Question: 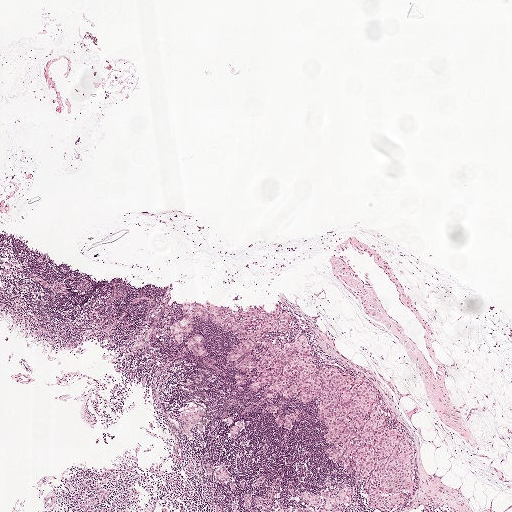
A 2.0-mm field of an H&E-stained sentinel lymph node from a breast-cancer patient (whole-slide image), shown at about 2.5×.
Roughly what share of this field is metastatic tumour?

Choices:
 (A) about 5% or less
 (B) about 25% to 45%
 (C) none: no tumour is outlined
 (D) about 10% to 20%
 (E) about 50% or more

Answer: (A) about 5% or less
About 5% of the field is tumour.
Outlines of seven tumour regions, largest first (closed clockwise paths, crop pixels): region 1: (207, 300), (233, 307), (258, 302), (269, 312), (276, 302), (292, 311), (312, 348), (314, 368), (331, 358), (363, 377), (388, 425), (411, 437), (414, 486), (402, 504), (380, 510), (371, 506), (358, 478), (321, 451), (325, 428), (314, 418), (313, 399), (249, 391), (258, 374), (251, 367), (242, 369), (242, 391), (237, 390), (234, 365), (248, 352), (229, 360), (226, 354), (238, 342), (215, 323), (193, 318), (189, 331), (173, 344), (167, 328), (181, 317), (180, 302); region 2: (346, 485), (349, 486), (350, 489), (348, 495), (349, 504), (345, 505), (340, 502), (338, 502), (328, 509), (326, 511), (271, 511), (278, 505), (290, 509), (297, 507), (306, 507), (308, 510), (311, 509), (309, 506), (304, 498), (300, 495), (301, 492), (320, 494), (320, 492), (323, 491), (327, 494), (330, 495), (332, 495), (340, 491); region 3: (190, 405), (200, 408), (205, 414), (205, 417), (200, 418), (201, 426), (203, 429), (202, 432), (196, 431), (194, 424), (192, 424), (191, 434), (189, 436), (181, 433), (180, 418), (176, 414), (177, 410); region 4: (272, 403), (276, 406), (276, 413), (282, 417), (295, 408), (298, 415), (297, 420), (292, 422), (290, 428), (283, 428), (272, 421), (273, 416), (263, 409), (262, 404); region 5: (196, 333), (202, 337), (205, 352), (204, 357), (197, 357), (185, 347), (185, 340); region 6: (220, 468), (225, 468), (226, 469), (227, 474), (227, 477), (226, 480), (223, 482), (217, 482), (213, 478), (212, 476), (213, 471); region 7: (236, 420), (241, 421), (242, 423), (242, 427), (234, 436), (229, 436), (228, 429).